Question: 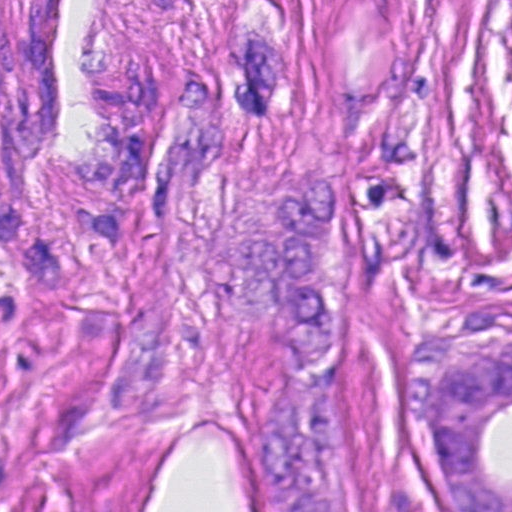
About what magnification does this crop show?

Choices:
 (A) about 2.5×
 (B) about 40×
 (C) about 5×
 (D) about 10×
 (E) about 20×

Answer: (B) about 40×
A 0.12-mm field of an H&E-stained sentinel lymph node from a breast-cancer patient (whole-slide image), shown at about 40×.
Outlines of two tumour regions, largest first (closed clockwise paths, crop pixels): region 1: (271, 19), (331, 153), (339, 200), (336, 449), (353, 511), (271, 511), (254, 421), (270, 338), (227, 320), (151, 406), (63, 444), (116, 351), (161, 157), (227, 90), (229, 41); region 2: (511, 307), (511, 511), (456, 511), (418, 449), (402, 405), (397, 374), (426, 335), (465, 309).
About 35% of the image area is annotated as tumour.